Image:
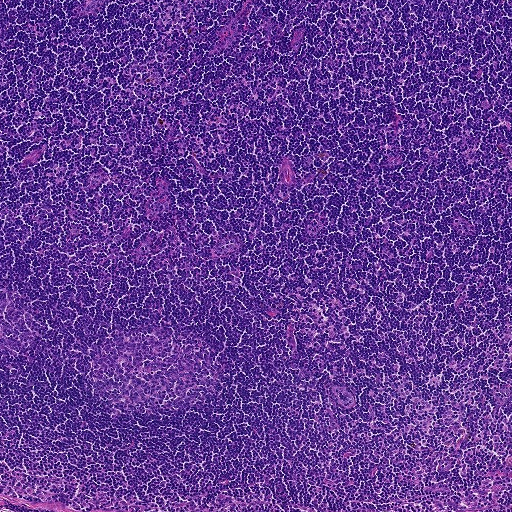
This is a crop of a whole-slide image: an H&E-stained breast-cancer sentinel lymph node section at roughly 5× magnification (the crop spans about 0.93 mm).
Question:
Is any metastatic breast cancer visible in this crop?
Answer:
No. No metastatic tumour is outlined in this field.